Question: 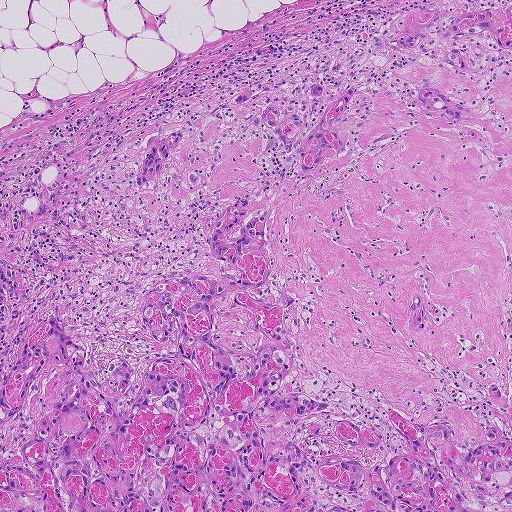
This is a crop of a whole-slide image: an H&E-stained breast-cancer sentinel lymph node section at roughly 5× magnification (the crop spans about 0.93 mm).
About how much of this crop is taken up by metastatic carcinoma?

Choices:
 (A) about 50% or more
 (B) about 10% to 20%
 (C) none: no tumour is outlined
 (D) about 25% to 45%
 (E) about 5% or less

Answer: (A) about 50% or more
About 70% of the field is tumour.
Metastatic tumour outline, simplified to 23 points and listed clockwise in crop pixels (x, y): (506, 6), (511, 511), (0, 511), (0, 389), (28, 331), (55, 315), (100, 370), (121, 356), (147, 370), (178, 339), (140, 324), (146, 289), (218, 267), (206, 233), (240, 198), (137, 192), (148, 137), (276, 81), (302, 140), (322, 110), (304, 91), (350, 79), (411, 10).